H&E-stained section of a sentinel lymph node (breast cancer), from a whole-slide image, viewed at about 10×: the field is about 0.5 mm across.
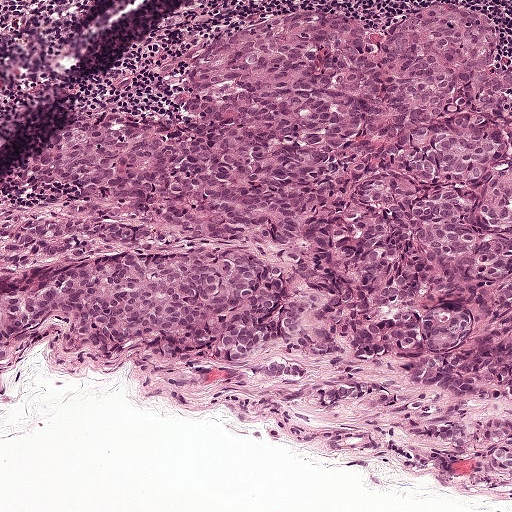
Question: Outline the metastatic carcinoma in this image, as closed paths of (x, y) pixel coordinates.
Answer: The outlined metastatic tumour's edge, as a closed clockwise path of 22 points: (426, 4), (481, 12), (511, 50), (511, 500), (381, 406), (308, 405), (308, 378), (330, 370), (319, 357), (304, 384), (231, 366), (118, 371), (45, 333), (0, 360), (2, 270), (176, 240), (40, 167), (54, 139), (172, 118), (190, 54), (252, 24), (381, 28).
About 60% of this field is tumour.